Question: 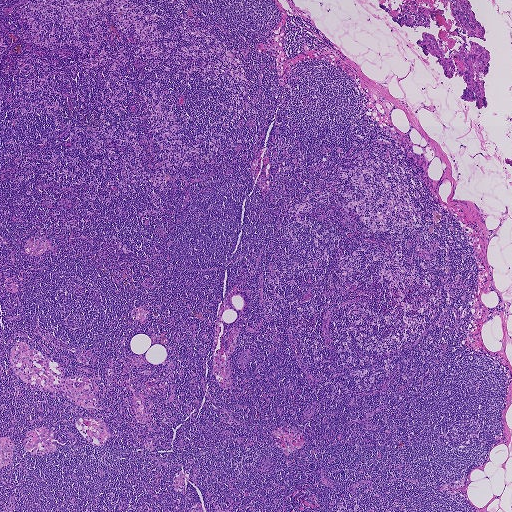
A 1.9-mm field of an H&E-stained sentinel lymph node from a breast-cancer patient (whole-slide image), shown at about 2.5×.
About how much of this crop is taken up by metastatic carcinoma?

Choices:
 (A) about 50% or more
 (B) about 10% to 20%
 (C) none: no tumour is outlined
 (D) about 5% or less
 (E) about 25% to 45%

Answer: (C) none: no tumour is outlined
No metastatic tumour is outlined in this field.